Question: 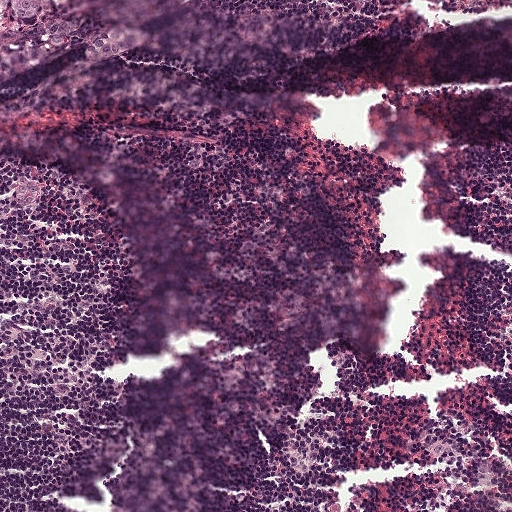
Which magnification is this H&E lymph node field most likely shown at?

Choices:
 (A) about 5×
 (B) about 40×
 (C) about 2.5×
 (D) about 10×
 (E) about 20×

Answer: (D) about 10×
A 0.5-mm field of an H&E-stained sentinel lymph node from a breast-cancer patient (whole-slide image), shown at about 10×.